H&E-stained section of a sentinel lymph node (breast cancer), from a whole-slide image, viewed at about 40×: the field is about 0.12 mm across.
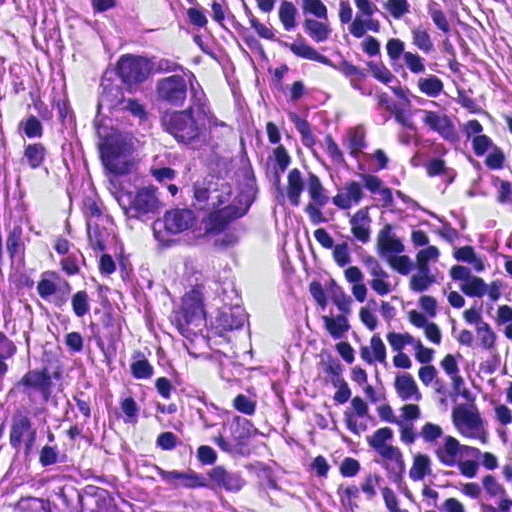
Two metastatic tumour regions, each outlined as a closed clockwise path in crop pixels (x, y), largest first: region 1: (62, 0), (168, 0), (174, 55), (245, 128), (257, 177), (234, 279), (270, 375), (169, 346), (136, 304), (88, 156); region 2: (55, 475), (116, 475), (171, 489), (231, 511), (0, 510).
Tumour covers about 20% of the frame.